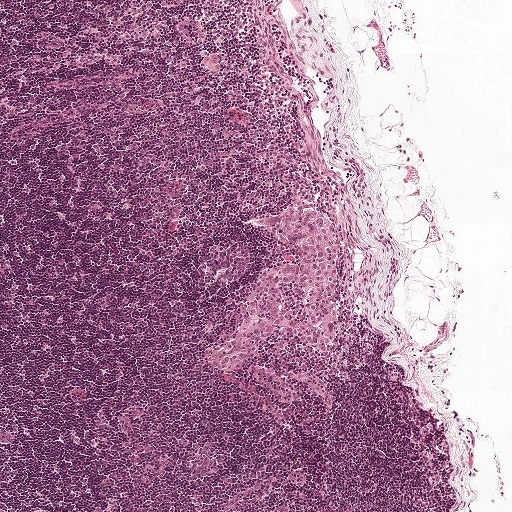
H&E-stained section of a sentinel lymph node (breast cancer), from a whole-slide image, viewed at about 5×: the field is about 1 mm across.
Tumour region outline (a closed clockwise path, crop pixels): (296, 202), (320, 208), (340, 229), (344, 334), (337, 345), (314, 351), (281, 328), (247, 365), (234, 372), (223, 372), (206, 362), (204, 354), (236, 330), (264, 275), (277, 266), (299, 261), (290, 243), (256, 219).
Tumour covers about 5% of the frame.